H&E-stained section of a sentinel lymph node (breast cancer), from a whole-slide image, viewed at about 20×: the field is about 0.23 mm across.
Question: 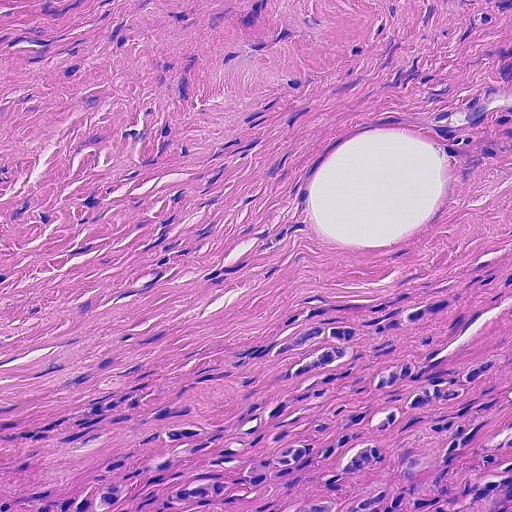
About how much of this crop is taken up by metastatic carcinoma?

Choices:
 (A) about 25% to 45%
 (B) none: no tumour is outlined
 (C) about 5% or less
 (D) about 50% or more
 (E) about 10% to 20%

Answer: (A) about 25% to 45%
About 25% of the field is tumour.
Tumour region outline (a closed clockwise path, crop pixels): (511, 250), (511, 511), (0, 511), (0, 477), (68, 476), (150, 428), (208, 410), (273, 345), (417, 304).